Question: 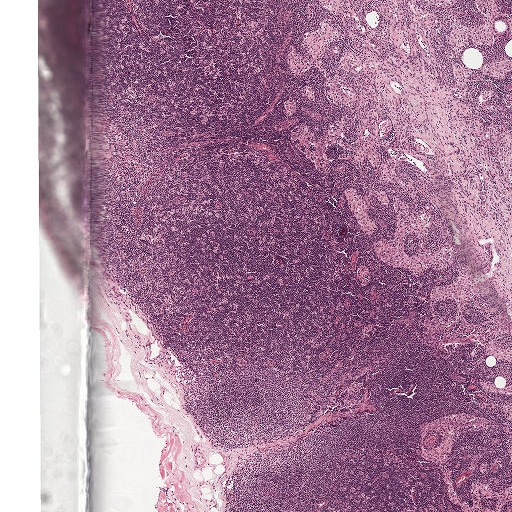
At roughly what magnification is this field shown?

Choices:
 (A) about 5×
 (B) about 20×
 (C) about 10×
 (D) about 40×
 (E) about 2.5×

Answer: (E) about 2.5×
H&E-stained section of a sentinel lymph node (breast cancer), from a whole-slide image, viewed at about 2.5×: the field is about 2.0 mm across.